H&E-stained section of a sentinel lymph node (breast cancer), from a whole-slide image, viewed at about 10×: the field is about 0.46 mm across.
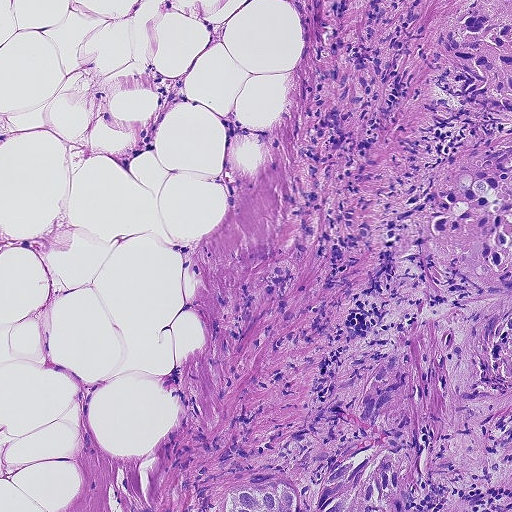
The outlined metastatic tumour's edge, as a closed clockwise path of 15 points: (511, 0), (511, 511), (223, 511), (236, 472), (306, 426), (318, 406), (352, 394), (431, 306), (456, 303), (428, 281), (419, 208), (468, 129), (431, 110), (414, 56), (462, 6).
About 25% of the image area is annotated as tumour.